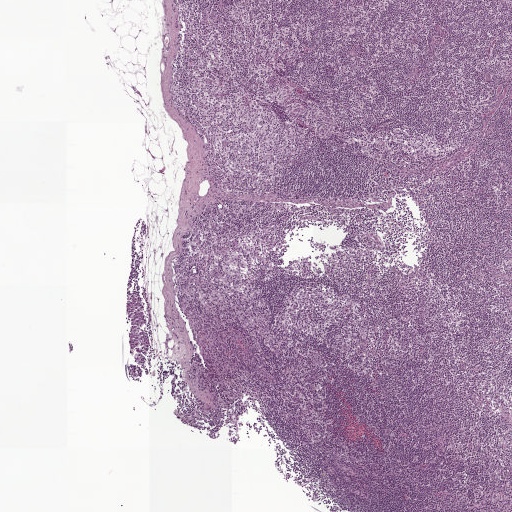
A 2.0-mm field of an H&E-stained sentinel lymph node from a breast-cancer patient (whole-slide image), shown at about 2.5×.
Tumour region outline (a closed clockwise path, crop pixels): (136, 290), (143, 298), (145, 304), (147, 322), (143, 329), (150, 340), (150, 346), (141, 355), (142, 364), (134, 363), (135, 352), (127, 345), (127, 334), (129, 327), (126, 296), (130, 291).
Under 5% of the image area is annotated as tumour.